Image:
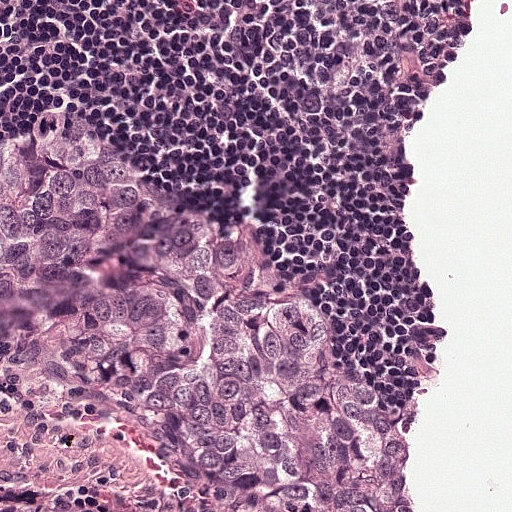
A 0.25-mm field of an H&E-stained sentinel lymph node from a breast-cancer patient (whole-slide image), shown at about 20×.
Question:
Where is the metastatic tumour in this field?
Answer:
Tumour region outline (a closed clockwise path, crop pixels): (70, 110), (133, 184), (222, 227), (278, 276), (396, 444), (401, 510), (0, 511), (0, 480), (139, 502), (172, 492), (172, 464), (124, 412), (16, 397), (0, 384), (0, 118).
About 35% of this field is tumour.